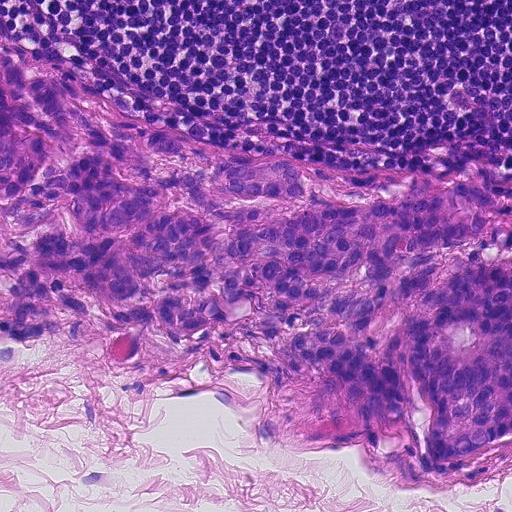
Lymph node section stained with H&E, from a whole-slide image of a breast-cancer sentinel node. Magnification about 20×, about 0.23 mm across the frame.
Question: Which parts of this field are metastatic tumour?
Answer: Tumour region outline (a closed clockwise path, crop pixels): (0, 18), (111, 101), (224, 146), (352, 176), (508, 181), (511, 438), (462, 471), (422, 470), (393, 454), (252, 342), (132, 330), (0, 338).
About 50% of this field is tumour.